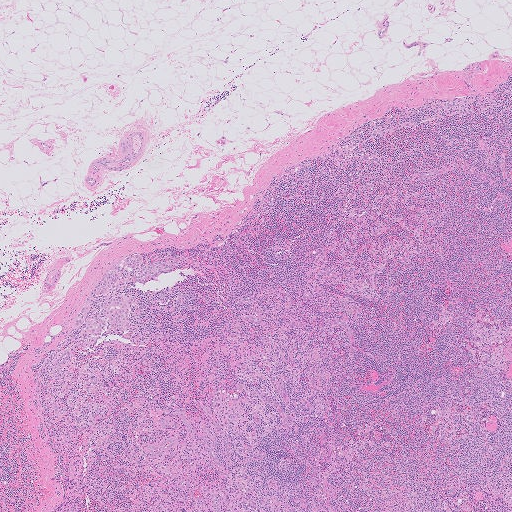
H&E-stained section of a sentinel lymph node (breast cancer), from a whole-slide image, viewed at about 2.5×: the field is about 2.0 mm across.
Outlines of two tumour regions, largest first (closed clockwise paths, crop pixels): region 1: (124, 293), (135, 298), (137, 305), (132, 315), (134, 319), (131, 325), (122, 332), (80, 340), (77, 337), (80, 330), (69, 326), (70, 320), (78, 310), (88, 304), (91, 307), (90, 315), (93, 314), (105, 300); region 2: (139, 253), (143, 257), (145, 264), (157, 257), (160, 260), (175, 261), (176, 269), (174, 272), (142, 284), (134, 283), (132, 280), (134, 269), (123, 280), (104, 294), (93, 294), (93, 287), (102, 274), (113, 263), (131, 254).
Tumour covers under 5% of the frame.